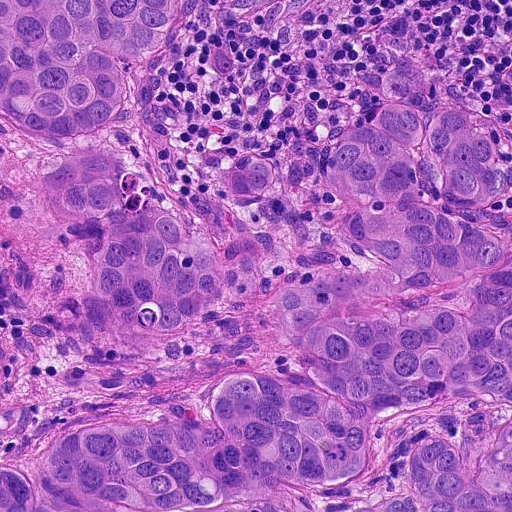
H&E-stained section of a sentinel lymph node (breast cancer), from a whole-slide image, viewed at about 20×: the field is about 0.23 mm across.
Tumour region outline (a closed clockwise path, crop pixels): (0, 0), (193, 0), (118, 141), (222, 200), (232, 156), (324, 146), (426, 63), (511, 159), (511, 511), (0, 511), (0, 465), (86, 420), (309, 382), (256, 300), (174, 345), (60, 328), (89, 239), (0, 120).
About 65% of this field is tumour.